A 2.0-mm field of an H&E-stained sentinel lymph node from a breast-cancer patient (whole-slide image), shown at about 2.5×.
Image:
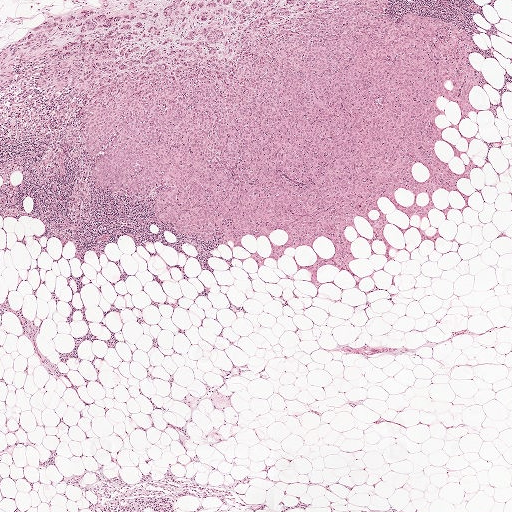
Question:
Is there metastatic carcinoma in this field?
Answer:
Yes.
One metastatic tumour region; its boundary, reduced to 31 corners and listed clockwise: (389, 0), (469, 33), (468, 97), (497, 103), (467, 148), (438, 96), (441, 134), (466, 151), (437, 155), (461, 173), (494, 147), (463, 214), (377, 200), (434, 244), (386, 223), (385, 262), (350, 225), (360, 288), (329, 263), (317, 293), (293, 255), (327, 236), (275, 259), (286, 230), (246, 234), (258, 268), (165, 227), (162, 185), (94, 187), (19, 37), (67, 9).
The annotated tumour makes up about 35% of the crop.